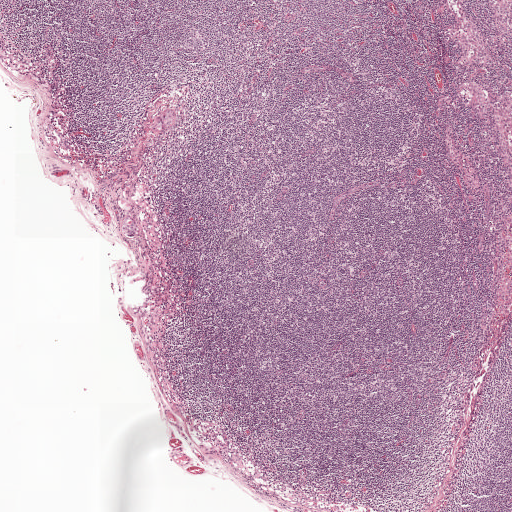
H&E-stained section of a sentinel lymph node (breast cancer), from a whole-slide image, viewed at about 2.5×: the field is about 2.0 mm across.
Outlines of two tumour regions, largest first (closed clockwise paths, crop pixels): region 1: (127, 216), (139, 220), (141, 230), (136, 238), (127, 239), (120, 233), (121, 223); region 2: (171, 108), (174, 110), (175, 122), (171, 127), (161, 131), (156, 131), (151, 128), (158, 116).
Under 5% of the image area is annotated as tumour.